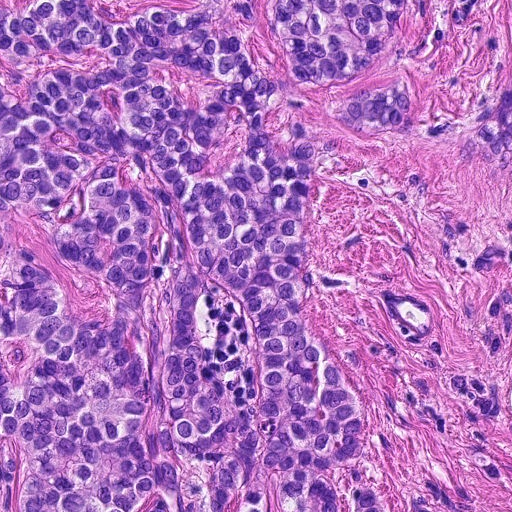
A 0.23-mm field of an H&E-stained sentinel lymph node from a breast-cancer patient (whole-slide image), shown at about 20×.
This field holds annotated metastatic tumour.
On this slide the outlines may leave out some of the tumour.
Metastatic tumour outline, simplified to 9 points and listed clockwise in crop pixels (x, y): (0, 0), (511, 0), (511, 160), (324, 128), (310, 310), (360, 411), (366, 464), (399, 511), (0, 511).
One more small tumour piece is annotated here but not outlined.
About 75% of the image area is annotated as tumour.